This is a crop of a whole-slide image: an H&E-stained breast-cancer sentinel lymph node section at roughly 10× magnification (the crop spans about 0.5 mm).
Image:
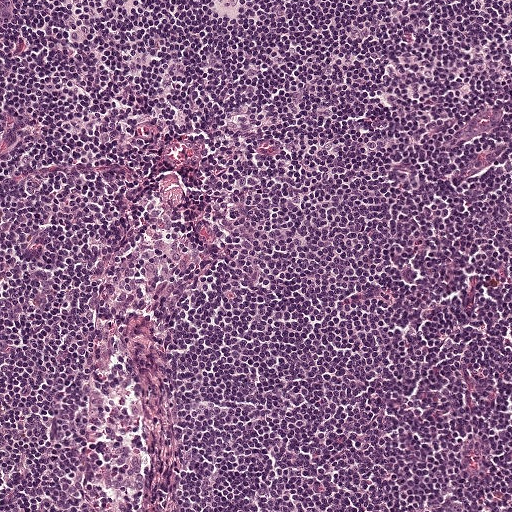
Question:
Is there metastatic carcinoma in this field?
Answer:
No, this field holds no outlined metastasis.